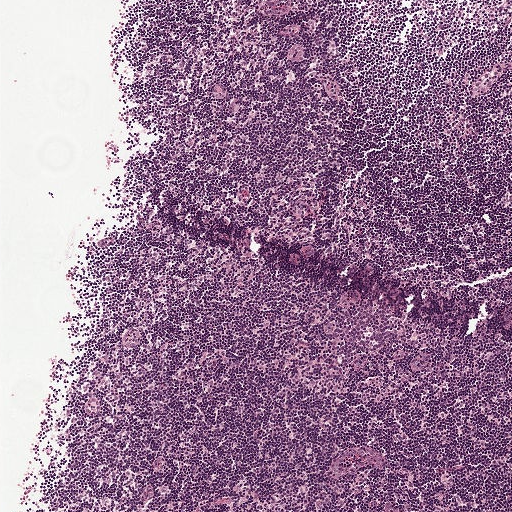
Lymph node section stained with H&E, from a whole-slide image of a breast-cancer sentinel node. Magnification about 5×, about 1 mm across the frame.